This is a crop of a whole-slide image: an H&E-stained breast-cancer sentinel lymph node section at roughly 5× magnification (the crop spans about 0.93 mm).
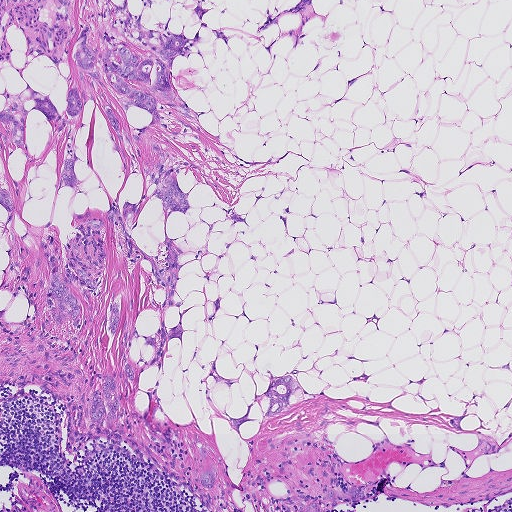
Six metastatic tumour regions, each outlined as a closed clockwise path in crop pixels (x, y), largest first: region 1: (0, 0), (74, 0), (73, 43), (88, 25), (91, 48), (110, 47), (114, 62), (119, 44), (150, 57), (124, 29), (126, 10), (144, 29), (190, 42), (171, 84), (198, 118), (158, 102), (154, 134), (181, 161), (187, 214), (166, 220), (154, 199), (143, 166), (158, 159), (149, 148), (152, 119), (133, 105), (140, 144), (119, 141), (87, 100), (73, 144), (76, 193), (53, 185), (67, 132), (34, 110), (27, 148), (0, 126), (4, 87), (24, 90), (0, 63); region 2: (0, 186), (6, 187), (10, 192), (21, 222), (34, 232), (58, 239), (64, 264), (66, 245), (75, 230), (74, 214), (90, 212), (104, 219), (103, 284), (112, 298), (119, 294), (120, 303), (120, 320), (111, 344), (107, 302), (102, 295), (97, 301), (89, 298), (86, 290), (72, 283), (84, 311), (83, 328), (76, 333), (59, 332), (53, 328), (44, 305), (47, 273), (42, 249), (0, 204); region 3: (216, 360), (216, 368), (219, 375), (235, 382), (229, 390), (224, 383), (221, 382), (212, 388), (210, 395), (212, 402), (218, 410), (230, 417), (237, 419), (246, 413), (246, 406), (253, 401), (254, 394), (259, 395), (267, 389), (271, 375), (291, 375), (300, 386), (303, 401), (272, 417), (262, 417), (269, 401), (266, 399), (256, 402), (248, 416), (254, 420), (240, 427), (239, 433), (209, 407), (204, 394), (204, 384), (198, 382), (209, 374), (209, 367), (207, 364); region 4: (125, 362), (129, 363), (134, 376), (132, 383), (123, 378), (116, 381), (120, 405), (118, 420), (105, 418), (103, 422), (96, 424), (89, 420), (90, 394), (99, 388), (107, 375), (112, 380), (122, 373); region 5: (354, 486), (361, 489), (364, 495), (360, 501), (352, 501), (346, 498), (338, 498), (332, 502), (323, 502), (318, 511), (300, 511), (305, 506), (311, 502), (318, 501), (323, 496), (326, 489), (334, 489), (341, 492); region 6: (199, 447), (203, 448), (215, 465), (217, 472), (214, 486), (208, 490), (202, 486), (199, 478), (202, 464), (198, 449).
About 10% of this field is tumour.